Image:
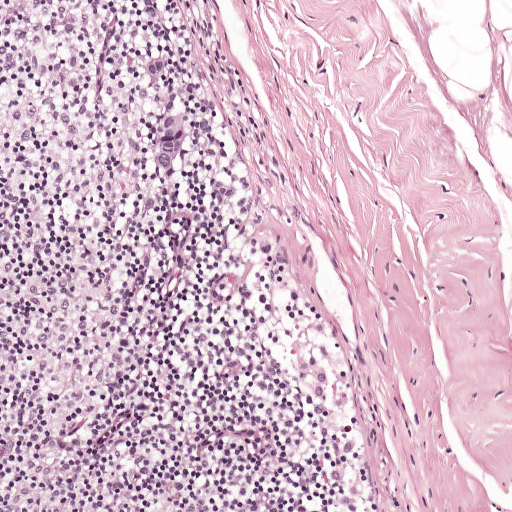
This is a crop of a whole-slide image: an H&E-stained breast-cancer sentinel lymph node section at roughly 10× magnification (the crop spans about 0.5 mm).
Question:
Describe where the metastatic carcinoma lies in this crop.
Answer:
Boundaries of two metastatic tumour regions, simplified and listed clockwise, largest first: region 1: (172, 96), (194, 131), (186, 156), (170, 174), (148, 178), (146, 157), (152, 116); region 2: (162, 52), (169, 55), (174, 76), (158, 94), (136, 84), (140, 59).
Tumour covers under 5% of the frame.